Question: 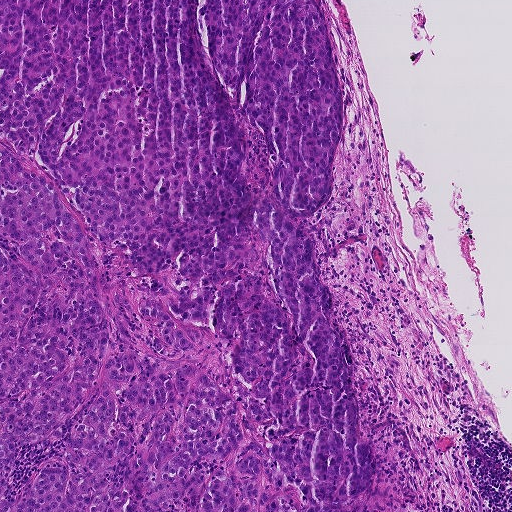
This is a crop of a whole-slide image: an H&E-stained breast-cancer sentinel lymph node section at roughly 5× magnification (the crop spans about 0.93 mm).
Roughly what share of this field is metastatic tumour?

Choices:
 (A) about 10% to 20%
 (B) about 25% to 45%
 (C) none: no tumour is outlined
 (D) about 5% or less
 (E) about 50% or more

Answer: (E) about 50% or more
About 65% of the field is tumour.
The outlined metastatic tumour's edge, as a closed clockwise path of 10 points: (0, 0), (322, 0), (342, 136), (332, 194), (295, 218), (347, 336), (360, 440), (377, 457), (362, 508), (0, 511).